Question: 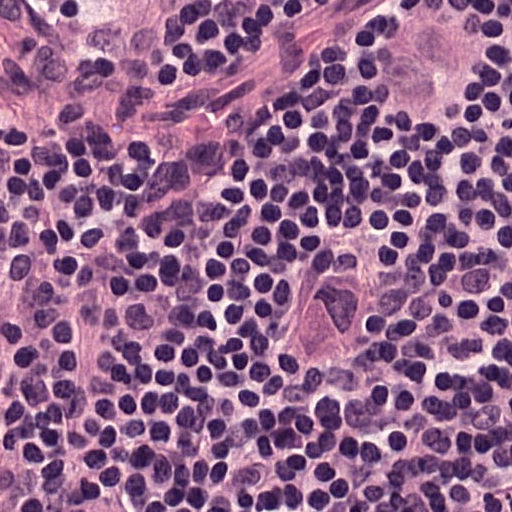
About what magnification does this crop show?

Choices:
 (A) about 5×
 (B) about 2.5×
 (C) about 40×
 (D) about 20×
 (E) about 10×

Answer: (C) about 40×
A 0.12-mm field of an H&E-stained sentinel lymph node from a breast-cancer patient (whole-slide image), shown at about 40×.
Outlines of four tumour regions, largest first (closed clockwise paths, crop pixels): region 1: (0, 0), (323, 0), (278, 88), (250, 117), (210, 133), (85, 133), (5, 94); region 2: (336, 236), (381, 236), (393, 242), (420, 293), (420, 378), (398, 400), (318, 400), (290, 367), (290, 304), (307, 265), (347, 259); region 3: (404, 8), (478, 14), (495, 31), (495, 48), (500, 48), (500, 122), (495, 139), (472, 155), (404, 155), (393, 151), (376, 116), (376, 54), (393, 14); region 4: (0, 288), (5, 288), (16, 310), (33, 362), (56, 402), (56, 413), (68, 424), (79, 464), (90, 476), (96, 493), (113, 504), (113, 510), (119, 510), (0, 511).
Tumour covers about 30% of the frame.